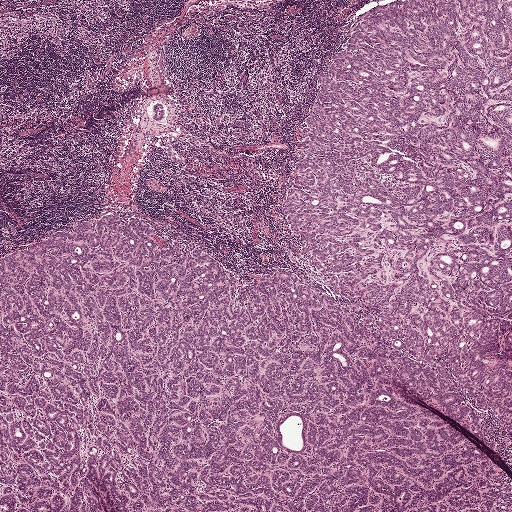
Lymph node section stained with H&E, from a whole-slide image of a breast-cancer sentinel node. Magnification about 2.5×, about 2.0 mm across the frame.
Two metastatic tumour regions, each outlined as a closed clockwise path in crop pixels (x, y), largest first: region 1: (389, 0), (511, 0), (511, 344), (487, 350), (511, 353), (511, 469), (396, 386), (511, 480), (511, 511), (115, 511), (98, 487), (104, 511), (0, 511), (0, 257), (121, 210), (225, 265), (232, 309), (244, 283), (276, 269), (351, 301), (326, 288), (282, 207), (320, 76), (355, 21); region 2: (160, 101), (165, 106), (165, 112), (164, 119), (162, 121), (157, 121), (154, 121), (151, 120), (150, 116), (151, 108), (154, 103).
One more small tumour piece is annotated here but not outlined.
About 70% of this field is tumour.